Question: 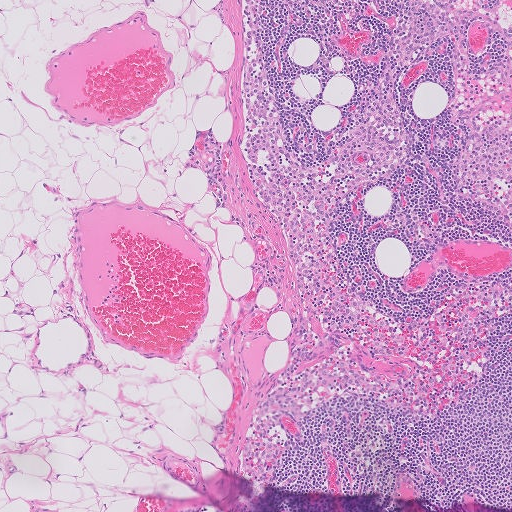
Which magnification is this H&E lymph node field most likely shown at?

Choices:
 (A) about 10×
 (B) about 20×
 (C) about 5×
 (D) about 2.5×
 (E) about 40×

Answer: (C) about 5×
H&E-stained section of a sentinel lymph node (breast cancer), from a whole-slide image, viewed at about 5×: the field is about 1.0 mm across.